Image:
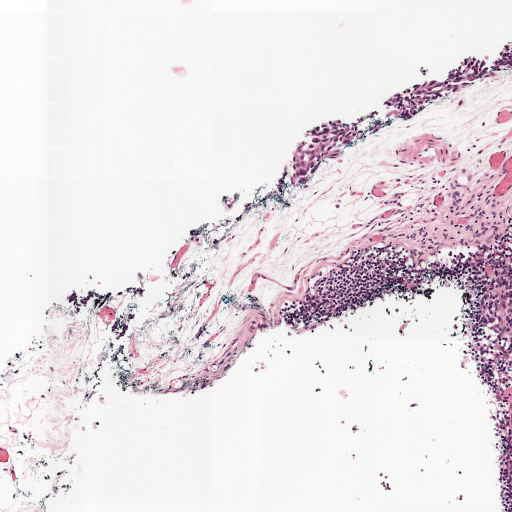
Lymph node section stained with H&E, from a whole-slide image of a breast-cancer sentinel node. Magnification about 5×, about 1 mm across the frame.
Question:
Outline the metastatic carcinoma in this image, as closed paths of (x, y) pixel coordinates.
Answer:
Four metastatic tumour regions, each outlined as a closed clockwise path in crop pixels (x, y), largest first: region 1: (511, 41), (511, 68), (439, 101), (415, 118), (401, 119), (333, 159), (313, 180), (261, 200), (290, 149), (314, 123), (465, 56); region 2: (137, 310), (131, 327), (116, 347), (109, 348), (111, 327), (118, 315); region 3: (76, 288), (82, 294), (96, 289), (96, 297), (76, 314), (64, 300), (70, 290); region 4: (141, 284), (145, 297), (116, 294), (124, 287).
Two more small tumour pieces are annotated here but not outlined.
Tumour covers about 5% of the frame.